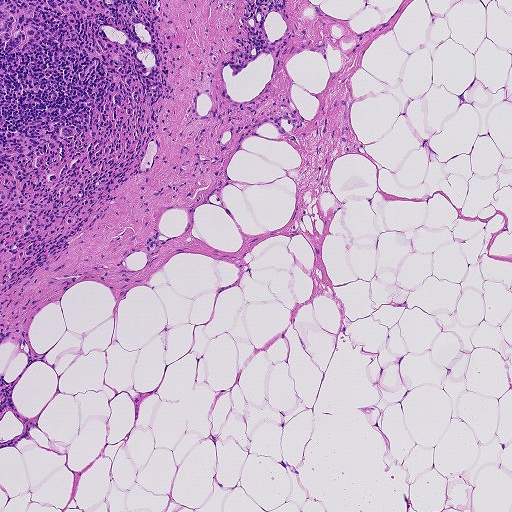
A 0.93-mm field of an H&E-stained sentinel lymph node from a breast-cancer patient (whole-slide image), shown at about 5×.
Tumour region outline (a closed clockwise path, crop pixels): (0, 0), (160, 0), (162, 100), (141, 166), (95, 226), (0, 299).
About 15% of this field is tumour.